Lymph node section stained with H&E, from a whole-slide image of a breast-cancer sentinel node. Magnification about 10×, about 0.5 mm across the frame.
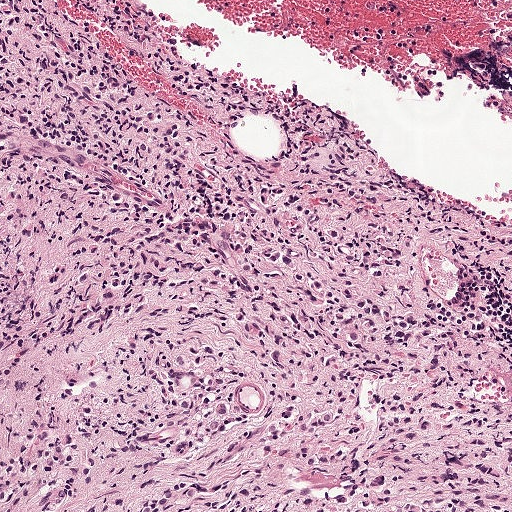
Metastatic tumour is annotated in this field.
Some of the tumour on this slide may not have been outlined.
The outlined metastatic tumour's edge, as a closed clockwise path of 9 points: (0, 0), (106, 0), (251, 99), (348, 139), (435, 321), (475, 381), (511, 409), (511, 511), (0, 511).
About 75% of the image area is annotated as tumour.